Question: 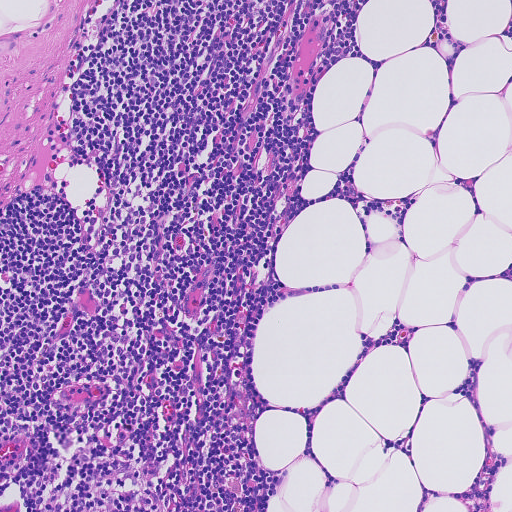
About what magnification does this crop show?

Choices:
 (A) about 20×
 (B) about 2.5×
 (C) about 10×
 (D) about 5×
 (E) about 40×

Answer: (C) about 10×
A 0.46-mm field of an H&E-stained sentinel lymph node from a breast-cancer patient (whole-slide image), shown at about 10×.